Question: 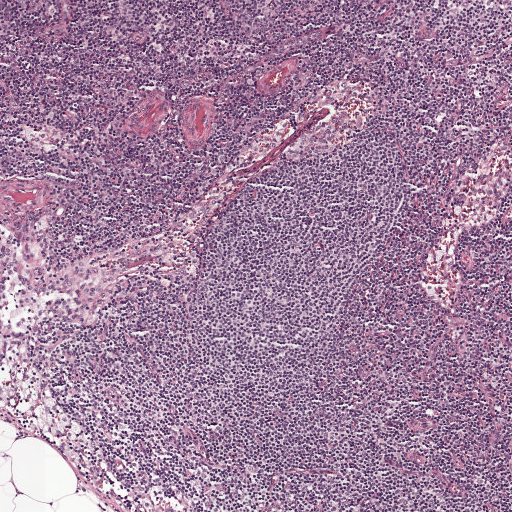
Which magnification is this H&E lymph node field most likely shown at?

Choices:
 (A) about 10×
 (B) about 2.5×
 (C) about 40×
 (D) about 5×
 (E) about 20×

Answer: (D) about 5×
A 1-mm field of an H&E-stained sentinel lymph node from a breast-cancer patient (whole-slide image), shown at about 5×.